Image:
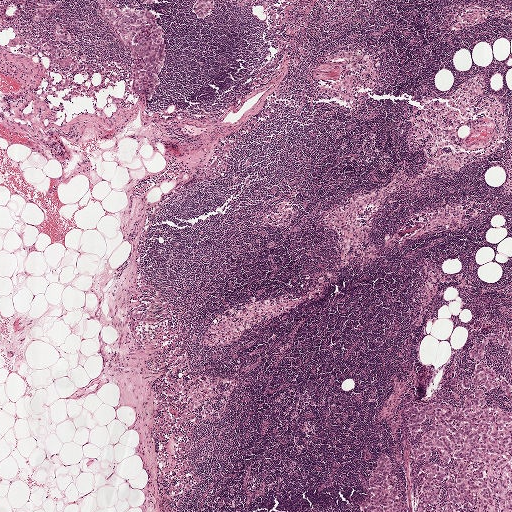
A 2.0-mm field of an H&E-stained sentinel lymph node from a breast-cancer patient (whole-slide image), shown at about 2.5×.
Question:
Where is the metastatic tumour in this field? Give each region's outline as (x, y) pixel points.
Answer:
Six metastatic tumour regions, each outlined as a closed clockwise path in crop pixels (x, y), largest first: region 1: (511, 333), (511, 511), (355, 511), (363, 499), (361, 467), (367, 450), (413, 403), (446, 395), (463, 356), (480, 335); region 2: (99, 0), (107, 0), (109, 6), (116, 9), (147, 8), (155, 12), (157, 21), (162, 29), (165, 50), (164, 61), (158, 73), (160, 83), (150, 95), (145, 92), (137, 94), (134, 91), (131, 47), (120, 40), (105, 17); region 3: (39, 36), (49, 44), (60, 48), (60, 51), (59, 56), (54, 59), (51, 59), (47, 52), (43, 49), (28, 54), (27, 49), (29, 44), (25, 41), (25, 38), (31, 39); region 4: (35, 0), (48, 0), (52, 3), (60, 0), (61, 5), (59, 8), (49, 9), (46, 17), (36, 19), (34, 13), (36, 7), (40, 5); region 5: (197, 0), (213, 0), (213, 8), (204, 17), (197, 16), (193, 12), (192, 8); region 6: (58, 28), (65, 29), (69, 31), (69, 35), (69, 39), (69, 41), (64, 40), (62, 39), (60, 39), (59, 40), (56, 40), (56, 37), (60, 36), (59, 34), (55, 33), (55, 30), (56, 29).
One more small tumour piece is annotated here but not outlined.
About 10% of the image area is annotated as tumour.